H&E-stained section of a sentinel lymph node (breast cancer), from a whole-slide image, viewed at about 20×: the field is about 0.25 mm across.
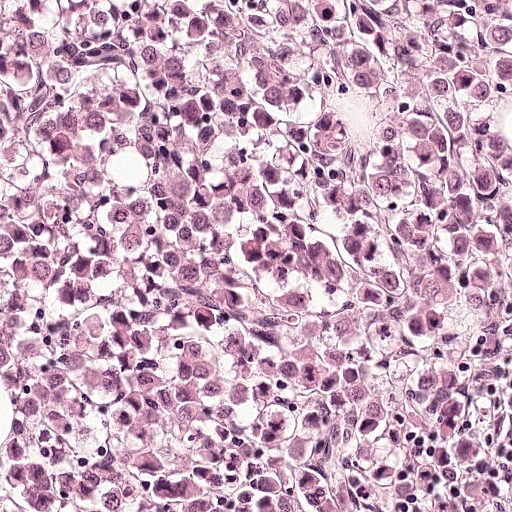
This field holds annotated metastatic tumour.
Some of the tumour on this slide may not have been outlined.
Outlines of two tumour regions, largest first (closed clockwise paths, crop pixels): region 1: (96, 60), (176, 89), (236, 142), (350, 342), (359, 426), (346, 508), (0, 511), (0, 89); region 2: (511, 0), (511, 443), (364, 196), (302, 66), (286, 3).
About 70% of the image area is annotated as tumour.